Lymph node section stained with H&E, from a whole-slide image of a breast-cancer sentinel node. Magnification about 5×, about 0.93 mm across the frame.
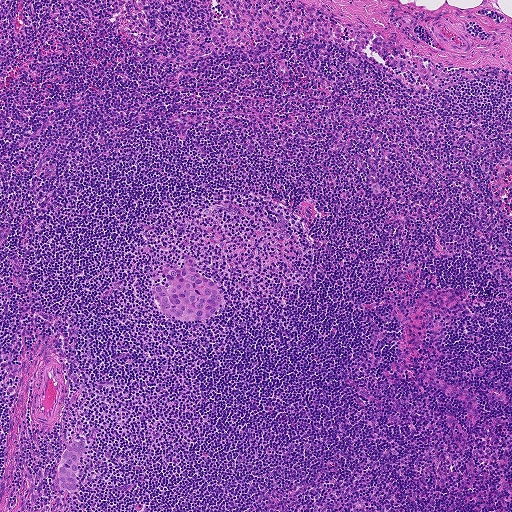
Question: Describe where the metastatic carcinoma lies in this crop.
Answer: Boundaries of two metastatic tumour regions, simplified and listed clockwise, largest first: region 1: (183, 265), (195, 268), (214, 283), (222, 292), (222, 304), (217, 314), (207, 320), (181, 323), (166, 318), (157, 310), (153, 299), (153, 286), (158, 284), (168, 285), (164, 277), (171, 268); region 2: (74, 437), (85, 442), (85, 455), (78, 467), (78, 492), (64, 492), (58, 483), (55, 471), (64, 446).
Under 5% of this field is tumour.